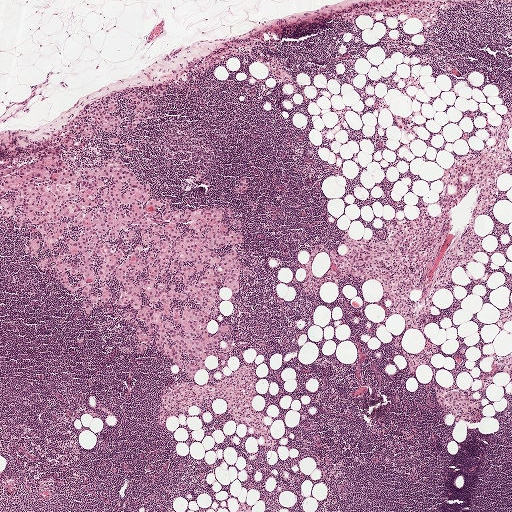
H&E-stained section of a sentinel lymph node (breast cancer), from a whole-slide image, viewed at about 2.5×: the field is about 2.0 mm across.
Metastatic tumour is annotated in this field.
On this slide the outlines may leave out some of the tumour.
Boundaries of six metastatic tumour regions, simplified and listed clockwise, largest first: region 1: (86, 122), (102, 139), (76, 136), (62, 155), (74, 170), (118, 151), (149, 183), (148, 201), (232, 207), (237, 260), (251, 271), (239, 273), (233, 304), (215, 295), (210, 312), (233, 327), (223, 338), (234, 349), (214, 349), (227, 366), (208, 355), (187, 378), (156, 331), (138, 352), (123, 314), (138, 309), (113, 304), (119, 280), (87, 314), (82, 287), (70, 294), (38, 266), (45, 253), (25, 253), (39, 230), (9, 216), (0, 164), (27, 164); region 2: (133, 91), (142, 93), (150, 97), (156, 106), (155, 110), (151, 110), (150, 112), (156, 116), (155, 120), (148, 118), (146, 122), (140, 122), (135, 130), (130, 132), (125, 128), (126, 125), (134, 116), (134, 107), (126, 107), (127, 104), (132, 99), (127, 100), (125, 97), (126, 94); region 3: (109, 100), (117, 100), (118, 110), (109, 114), (111, 116), (118, 115), (123, 120), (119, 127), (123, 132), (118, 134), (116, 132), (117, 127), (110, 133), (102, 130), (100, 127), (99, 130), (96, 130), (95, 128), (96, 125), (99, 125), (98, 118), (90, 111), (97, 107), (96, 104), (100, 102), (102, 104), (107, 104); region 4: (242, 176), (245, 177), (247, 184), (247, 191), (243, 193), (237, 193), (231, 191), (233, 187), (238, 185), (239, 180), (241, 177); region 5: (161, 87), (164, 88), (166, 91), (166, 95), (156, 97), (148, 93), (149, 90), (154, 88), (158, 88); region 6: (131, 141), (136, 144), (137, 149), (133, 152), (128, 152), (124, 150), (122, 146), (125, 143).
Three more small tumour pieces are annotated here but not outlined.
The annotated tumour makes up about 15% of the crop.